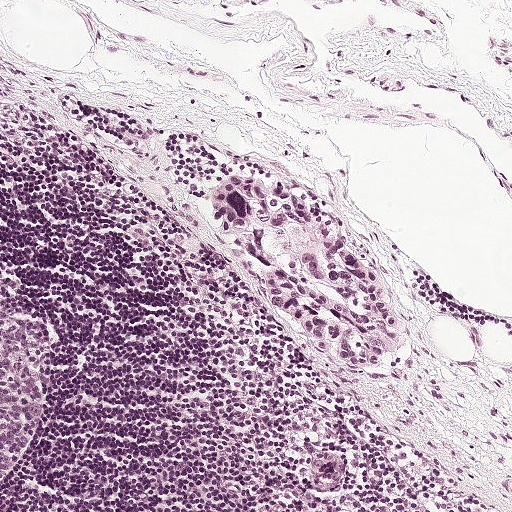
Lymph node section stained with H&E, from a whole-slide image of a breast-cancer sentinel node. Magnification about 10×, about 0.5 mm across the frame.
Tumour region outline (a closed clockwise path, crop pixels): (228, 174), (244, 174), (306, 198), (344, 232), (362, 260), (381, 272), (401, 334), (395, 367), (380, 376), (363, 376), (337, 366), (306, 340), (280, 312), (258, 268), (238, 253), (210, 203), (210, 192).
About 5% of this field is tumour.